A 0.46-mm field of an H&E-stained sentinel lymph node from a breast-cancer patient (whole-slide image), shown at about 10×.
Image:
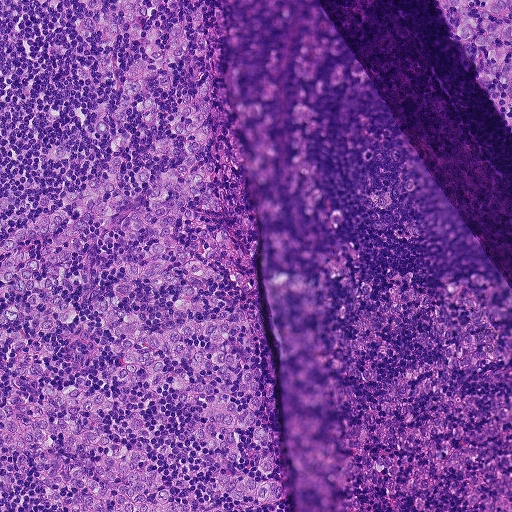
Question:
Where is the metastatic tumour in this field?
Answer:
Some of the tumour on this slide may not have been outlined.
Boundaries of two metastatic tumour regions, simplified and listed clockwise, largest first: region 1: (33, 0), (320, 0), (338, 34), (317, 80), (308, 149), (336, 232), (419, 153), (511, 289), (511, 511), (30, 511), (18, 498), (0, 506), (0, 197), (47, 182), (48, 144), (100, 154), (91, 58), (71, 26); region 2: (434, 0), (511, 0), (511, 138), (490, 108).
About 80% of the image area is annotated as tumour.